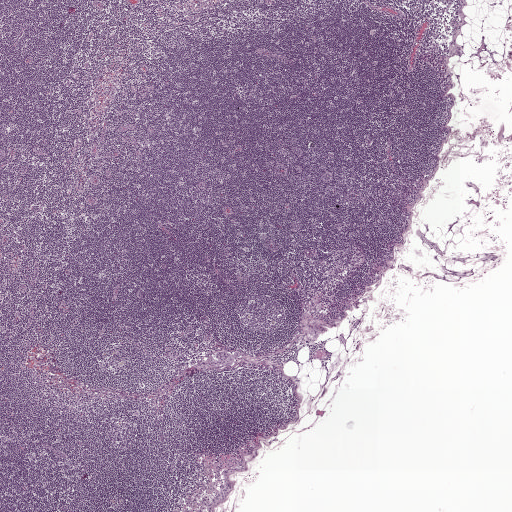
A 2.0-mm field of an H&E-stained sentinel lymph node from a breast-cancer patient (whole-slide image), shown at about 2.5×.
Metastatic tumour outline, simplified to 12 points and listed clockwise in crop pixels (x, y): (220, 352), (230, 353), (237, 352), (244, 354), (244, 356), (234, 363), (232, 366), (225, 367), (218, 369), (202, 364), (202, 362), (212, 355).
Tumour covers under 5% of the frame.